Image:
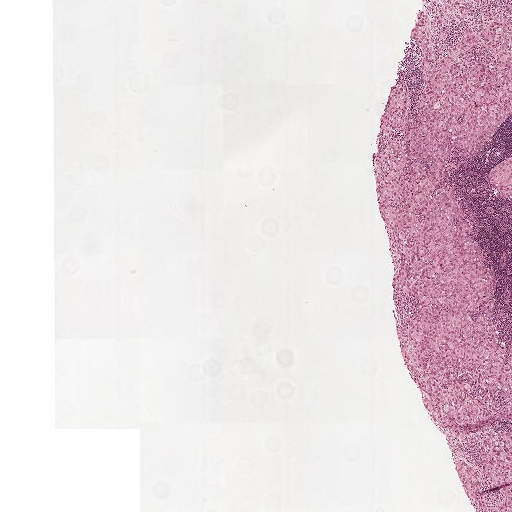
Lymph node section stained with H&E, from a whole-slide image of a breast-cancer sentinel node. Magnification about 2.5×, about 2.0 mm across the frame.
Question:
Show where the tumour is in this image.
Answer:
Four metastatic tumour regions, each outlined as a closed clockwise path in crop pixels (x, y), largest first: region 1: (511, 8), (511, 109), (449, 179), (511, 340), (511, 511), (470, 501), (452, 458), (480, 464), (479, 433), (432, 418), (400, 354), (391, 316), (415, 304), (392, 285), (373, 154), (400, 133), (377, 128), (391, 83), (406, 80), (417, 107), (416, 10), (434, 59); region 2: (511, 156), (511, 198), (507, 198), (498, 195), (496, 188), (488, 182), (486, 172), (488, 168); region 3: (441, 0), (446, 0), (451, 4), (451, 6), (451, 10), (448, 9), (447, 7), (444, 6), (444, 11), (445, 15), (443, 18), (443, 20), (441, 21), (442, 22), (441, 22), (436, 20), (435, 17), (436, 14), (438, 10), (438, 7), (439, 4), (438, 1), (440, 2), (442, 1); region 4: (453, 0), (459, 0), (464, 5), (466, 9), (466, 17), (463, 17), (460, 14), (458, 7).
Tumour covers about 15% of the frame.